Image:
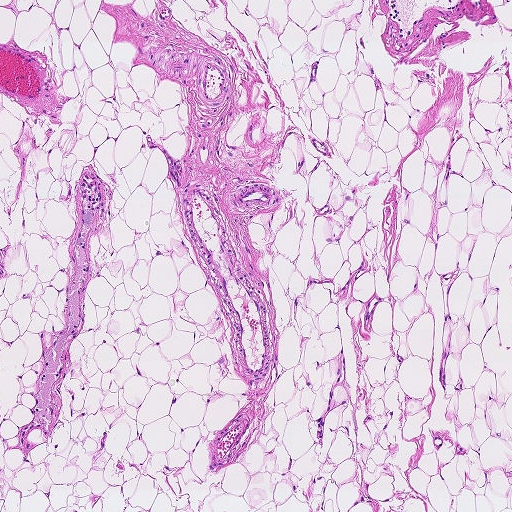
A 0.93-mm field of an H&E-stained sentinel lymph node from a breast-cancer patient (whole-slide image), shown at about 5×.
Question:
Is there metastatic carcinoma in this field?
Answer:
No, this field holds no outlined metastasis.